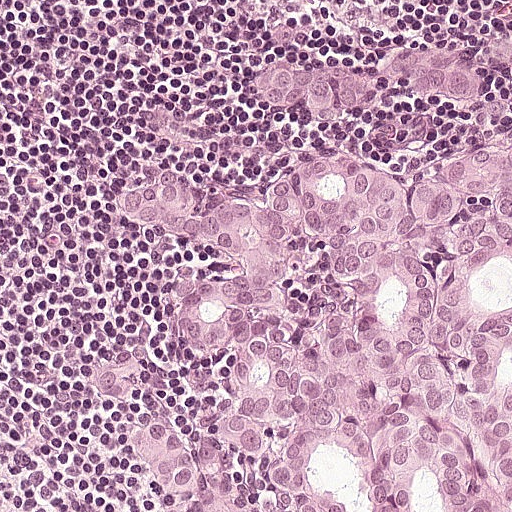
Lymph node section stained with H&E, from a whole-slide image of a breast-cancer sentinel node. Magnification about 20×, about 0.25 mm across the frame.
One metastatic tumour region; its boundary, reduced to 20 corners and listed clockwise: (412, 27), (449, 42), (480, 27), (510, 38), (511, 511), (180, 511), (101, 400), (114, 359), (204, 380), (171, 314), (170, 240), (116, 209), (156, 176), (220, 189), (260, 182), (282, 140), (280, 120), (256, 92), (268, 58), (360, 64).
The annotated tumour makes up about 60% of the crop.